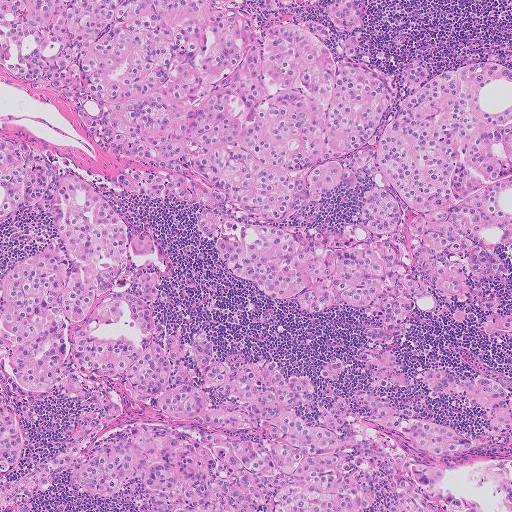
Lymph node section stained with H&E, from a whole-slide image of a breast-cancer sentinel node. Magnification about 5×, about 1.0 mm across the frame.
Two metastatic tumour regions, each outlined as a closed clockwise path in crop pixels (x, y), largest first: region 1: (0, 0), (363, 0), (364, 61), (388, 78), (406, 59), (511, 50), (511, 344), (466, 326), (410, 342), (511, 394), (511, 429), (473, 425), (427, 392), (345, 385), (322, 368), (347, 357), (369, 374), (362, 319), (225, 286), (182, 210), (130, 191), (86, 118), (0, 69); region 2: (0, 137), (40, 142), (153, 231), (155, 316), (231, 349), (288, 358), (333, 392), (392, 398), (511, 448), (511, 511), (0, 511).
About 85% of this field is tumour.